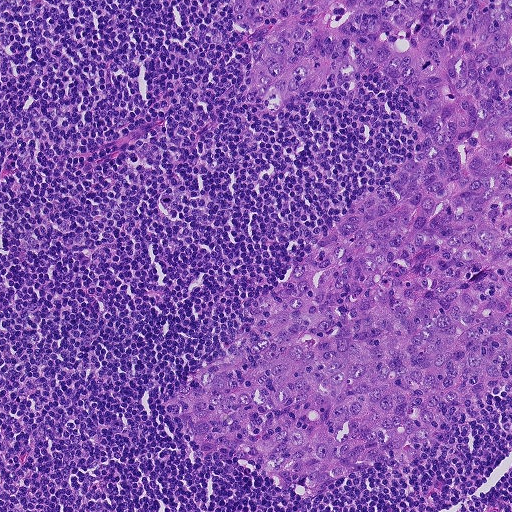
A 0.46-mm field of an H&E-stained sentinel lymph node from a breast-cancer patient (whole-slide image), shown at about 10×.
The outlined metastatic tumour's edge, as a closed clockwise path of 19 points: (232, 0), (511, 0), (511, 387), (425, 466), (354, 477), (318, 503), (250, 471), (200, 464), (156, 404), (218, 358), (252, 298), (401, 166), (422, 121), (397, 81), (374, 72), (286, 108), (238, 97), (262, 36), (234, 30).
About 40% of the image area is annotated as tumour.